A 0.25-mm field of an H&E-stained sentinel lymph node from a breast-cancer patient (whole-slide image), shown at about 20×.
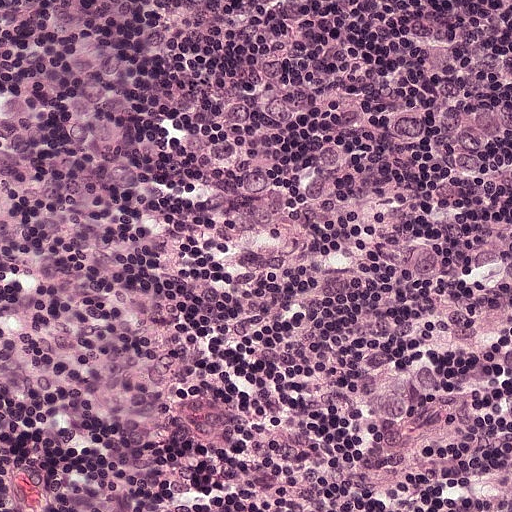
This field holds annotated metastatic tumour.
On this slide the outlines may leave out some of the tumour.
The outlined metastatic tumour's edge, as a closed clockwise path of 9 points: (511, 0), (511, 473), (421, 444), (387, 426), (369, 399), (374, 312), (462, 99), (462, 72), (490, 2).
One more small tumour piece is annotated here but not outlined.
About 15% of the image area is annotated as tumour.